Question: 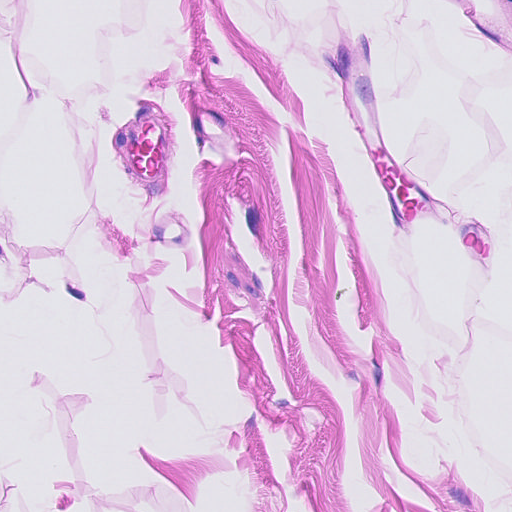
Which magnification is this H&E lymph node field most likely shown at?

Choices:
 (A) about 10×
 (B) about 20×
 (C) about 40×
 (D) about 5×
 (E) about 2.5×

Answer: (B) about 20×
H&E-stained section of a sentinel lymph node (breast cancer), from a whole-slide image, viewed at about 20×: the field is about 0.23 mm across.